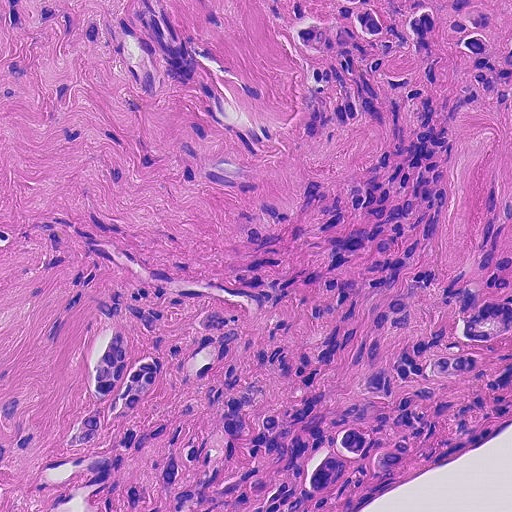
H&E-stained section of a sentinel lymph node (breast cancer), from a whole-slide image, viewed at about 20×: the field is about 0.23 mm across.
The outlined metastatic tumour's edge, as a closed clockwise path of 11 points: (286, 0), (511, 0), (511, 511), (0, 511), (0, 374), (52, 404), (103, 298), (221, 276), (300, 230), (342, 188), (334, 124).
About 65% of the image area is annotated as tumour.